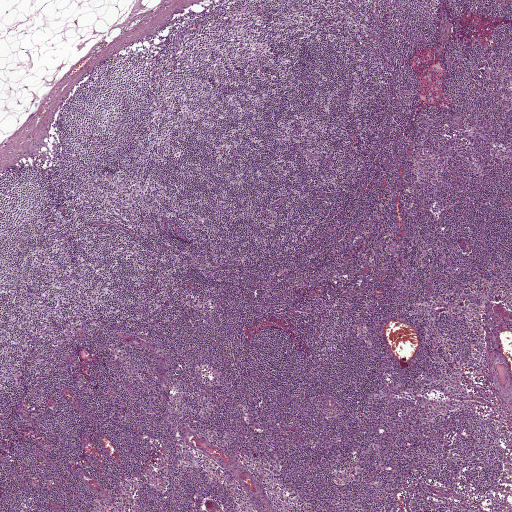
This is a crop of a whole-slide image: an H&E-stained breast-cancer sentinel lymph node section at roughly 2.5× magnification (the crop spans about 2.0 mm).